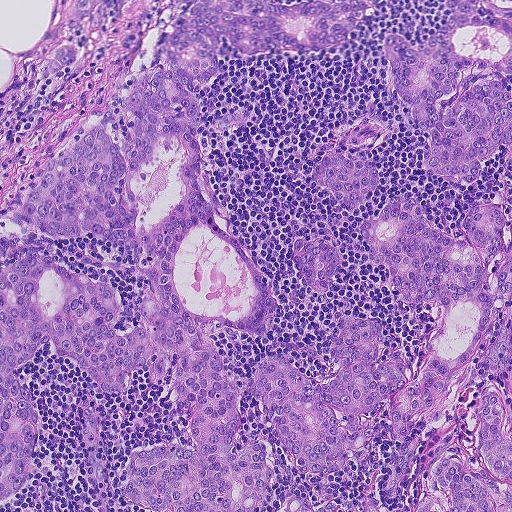
Lymph node section stained with H&E, from a whole-slide image of a breast-cancer sentinel node. Magnification about 10×, about 0.46 mm across the frame.
Outlines of seven tumour regions, largest first (closed clockwise paths, crop pixels): region 1: (511, 0), (511, 166), (504, 162), (510, 146), (500, 145), (478, 160), (482, 168), (473, 183), (426, 177), (428, 130), (420, 132), (411, 107), (395, 94), (385, 54), (388, 36), (397, 34), (414, 46), (423, 45), (453, 12), (444, 10), (441, 1); region 2: (338, 151), (357, 153), (368, 157), (374, 167), (377, 179), (375, 190), (369, 199), (360, 206), (349, 208), (338, 204), (330, 195), (312, 182), (310, 171), (325, 154); region 3: (322, 238), (339, 251), (339, 262), (328, 294), (316, 295), (297, 268), (290, 249), (300, 242); region 4: (70, 43), (78, 50), (76, 62), (69, 71), (48, 79), (38, 75), (42, 63), (49, 53); region 5: (300, 495), (308, 503), (313, 510), (323, 503), (335, 502), (337, 511), (278, 511), (280, 508), (288, 499); region 6: (372, 484), (376, 495), (381, 506), (387, 511), (362, 511), (368, 486); region 7: (172, 0), (191, 0), (187, 3), (172, 7).
One more annotated tumour region covers about 45% of the frame and lies across most of its width and height.
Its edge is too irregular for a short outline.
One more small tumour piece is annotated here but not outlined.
Tumour covers about 55% of the frame.